Image:
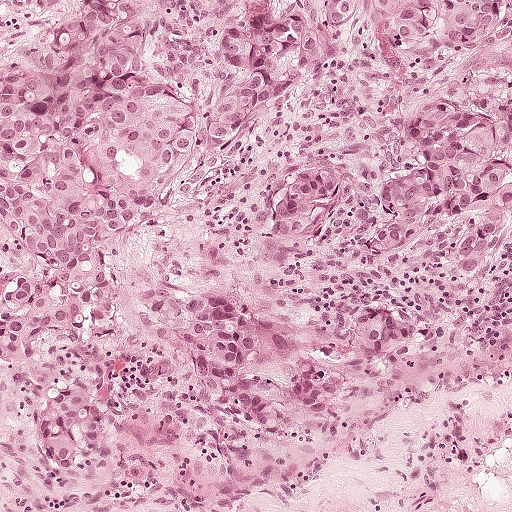
Lymph node section stained with H&E, from a whole-slide image of a breast-cancer sentinel node. Magnification about 10×, about 0.5 mm across the frame.
Question:
Describe where the metastatic carcinoma lies in this crop.
Answer:
Outlines of three tumour regions, largest first (closed clockwise paths, crop pixels): region 1: (67, 0), (511, 0), (511, 251), (483, 270), (314, 245), (262, 214), (298, 164), (364, 192), (418, 154), (462, 40), (364, 16), (248, 140), (118, 212), (106, 314), (22, 356), (0, 353), (0, 275), (43, 255), (4, 216), (0, 60), (45, 44); region 2: (202, 288), (222, 292), (242, 304), (258, 332), (252, 360), (272, 372), (286, 386), (289, 414), (280, 421), (265, 420), (247, 411), (240, 400), (213, 394), (201, 386), (195, 373), (195, 361), (186, 353), (181, 341), (185, 302), (190, 291); region 3: (60, 373), (70, 373), (94, 387), (98, 392), (103, 414), (102, 437), (90, 444), (82, 442), (78, 422), (72, 416), (73, 442), (65, 458), (58, 461), (45, 454), (36, 440), (34, 422), (36, 398), (43, 387).
Tumour covers about 45% of the frame.